Question: 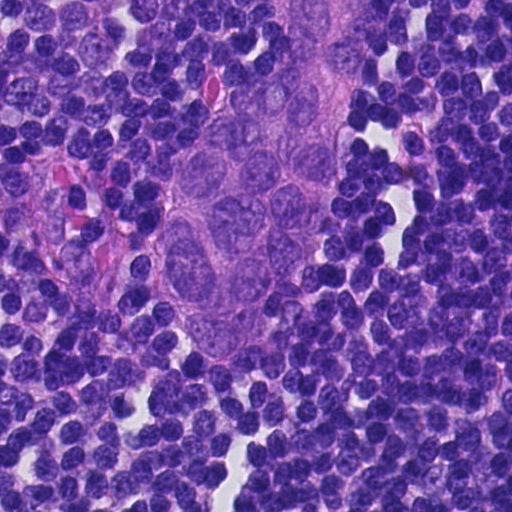
About what magnification does this crop show?

Choices:
 (A) about 20×
 (B) about 40×
 (C) about 5×
 (D) about 2.5×
 (E) about 10×

Answer: (B) about 40×
H&E-stained section of a sentinel lymph node (breast cancer), from a whole-slide image, viewed at about 40×: the field is about 0.12 mm across.
Tumour region outline (a closed clockwise path, crop pixels): (279, 0), (371, 0), (326, 210), (262, 338), (198, 362), (164, 302), (166, 166), (215, 117), (274, 80).
The annotated tumour makes up about 15% of the crop.